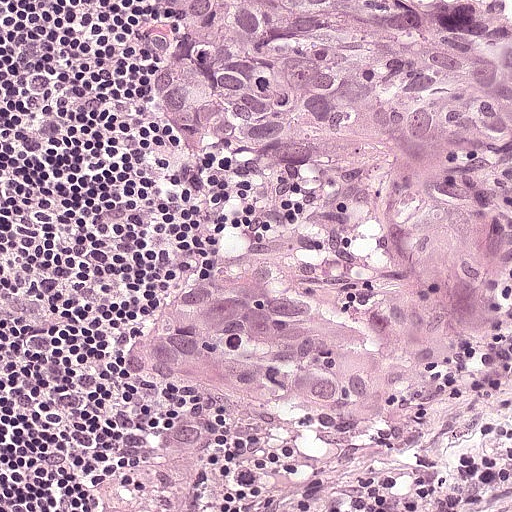
H&E-stained section of a sentinel lymph node (breast cancer), from a whole-slide image, viewed at about 20×: the field is about 0.25 mm across.
Metastatic tumour outline, simplified to 16 points and listed clockwise in crop pixels (x, y): (174, 0), (511, 0), (511, 324), (432, 376), (351, 510), (97, 511), (122, 402), (164, 372), (160, 355), (136, 344), (141, 316), (248, 190), (245, 148), (210, 136), (167, 96), (162, 62).
About 60% of the image area is annotated as tumour.